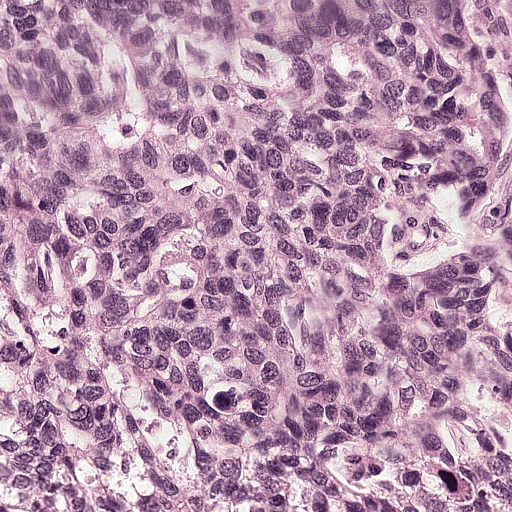
Lymph node section stained with H&E, from a whole-slide image of a breast-cancer sentinel node. Magnification about 20×, about 0.25 mm across the frame.
Question: Where is the metastatic tumour in this field? Give each region's outline as (x, y) pixel points.
Answer: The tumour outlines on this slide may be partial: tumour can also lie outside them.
The outlined metastatic tumour's edge, as a closed clockwise path of 8 points: (511, 126), (511, 511), (0, 511), (0, 314), (238, 218), (304, 214), (346, 226), (449, 174).
The annotated tumour makes up about 55% of the crop.